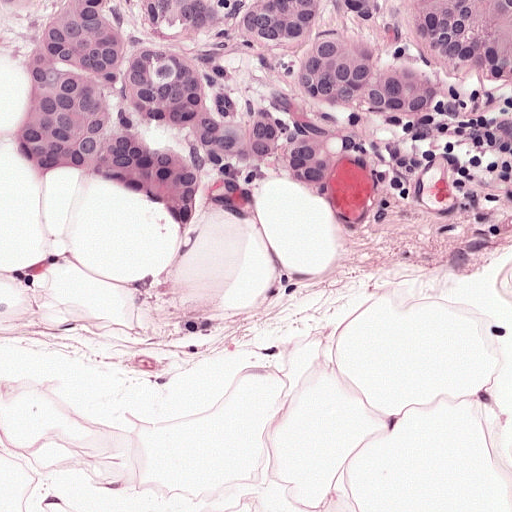
H&E-stained section of a sentinel lymph node (breast cancer), from a whole-slide image, viewed at about 20×: the field is about 0.25 mm across.
Boundaries of two metastatic tumour regions, simplified and listed clockwise, largest first: region 1: (56, 0), (317, 0), (386, 68), (414, 58), (401, 0), (511, 0), (511, 80), (448, 81), (417, 114), (312, 112), (322, 180), (262, 158), (242, 180), (254, 219), (232, 218), (214, 188), (224, 166), (208, 166), (179, 240), (166, 211), (66, 168), (41, 180), (18, 158), (28, 56); region 2: (342, 0), (386, 0), (380, 14), (355, 24).
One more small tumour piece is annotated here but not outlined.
Tumour covers about 25% of the frame.